Lymph node section stained with H&E, from a whole-slide image of a breast-cancer sentinel node. Magnification about 10×, about 0.5 mm across the frame.
Image:
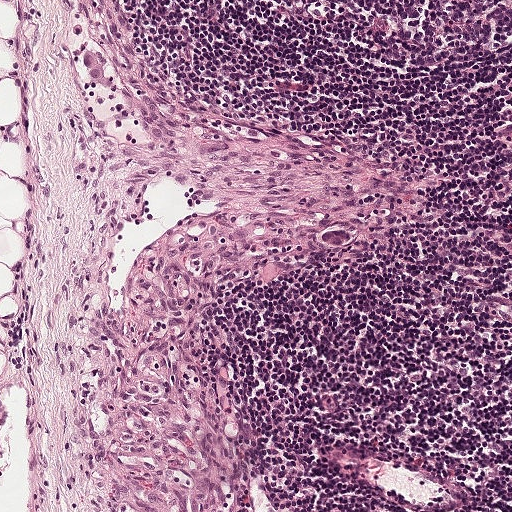
Question:
Show where the tumour is in this image.
Answer:
One metastatic tumour region; its boundary, reduced to 9 corners and listed clockwise: (92, 47), (104, 58), (108, 68), (108, 79), (102, 83), (92, 82), (86, 74), (82, 62), (83, 48).
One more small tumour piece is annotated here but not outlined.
The annotated tumour makes up under 5% of the crop.